A 1.9-mm field of an H&E-stained sentinel lymph node from a breast-cancer patient (whole-slide image), shown at about 2.5×.
Question: 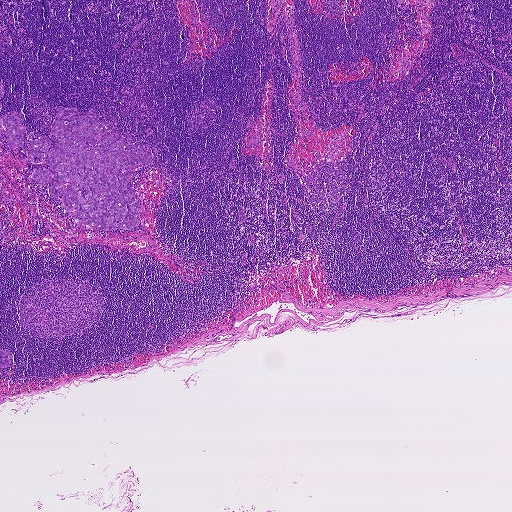
About how much of this crop is taken up by metastatic carcinoma?

Choices:
 (A) about 25% to 45%
 (B) about 5% or less
 (C) about 10% to 20%
 (D) about 50% or more
 (E) none: no tumour is outlined

Answer: (B) about 5% or less
Three metastatic tumour regions, each outlined as a closed clockwise path in crop pixels (x, y), largest first: region 1: (58, 106), (76, 107), (80, 116), (95, 111), (99, 122), (109, 121), (152, 154), (130, 177), (141, 210), (138, 225), (94, 230), (67, 211), (62, 195), (50, 195), (48, 182), (32, 178), (38, 166), (55, 173), (31, 161), (27, 151), (29, 140), (42, 135), (53, 149), (49, 134); region 2: (10, 111), (21, 114), (23, 120), (20, 126), (25, 129), (22, 134), (22, 145), (10, 148), (8, 145), (10, 138), (0, 138), (0, 117), (1, 119), (4, 114); region 3: (0, 350), (7, 350), (12, 353), (11, 364), (8, 367), (0, 368).
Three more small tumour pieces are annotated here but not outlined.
About 5% of the field is tumour.